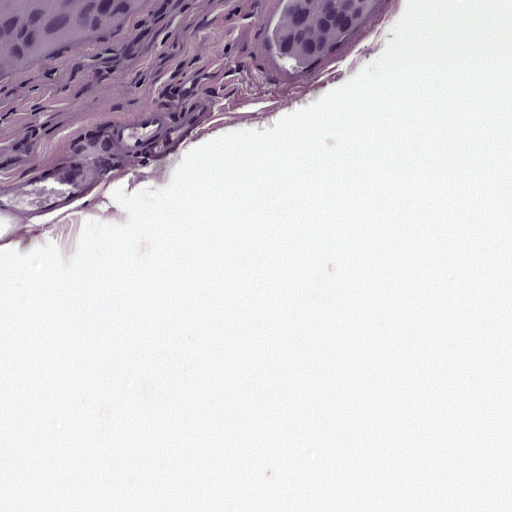
Lymph node section stained with H&E, from a whole-slide image of a breast-cancer sentinel node. Magnification about 20×, about 0.25 mm across the frame.
Outlines of three tumour regions, largest first (closed clockwise paths, crop pixels): region 1: (0, 0), (158, 0), (112, 48), (44, 78), (0, 88); region 2: (276, 0), (383, 0), (352, 49), (328, 69), (284, 78), (267, 58), (265, 36); region 3: (104, 117), (128, 132), (138, 148), (128, 172), (104, 194), (70, 196), (54, 172), (60, 142), (78, 124).
The annotated tumour makes up about 10% of the crop.